Question: 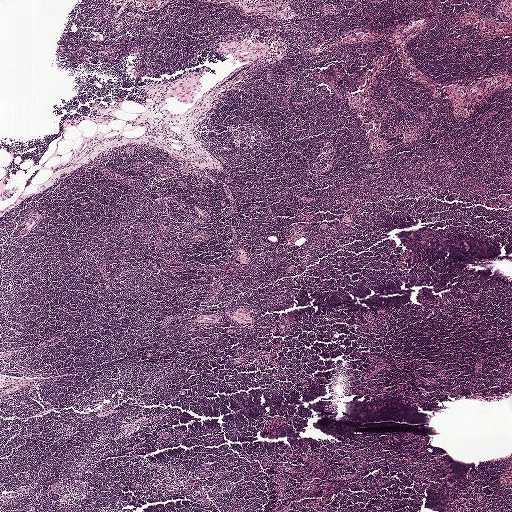
At roughly what magnification is this field shown?

Choices:
 (A) about 20×
 (B) about 5×
 (C) about 10×
 (D) about 40×
 (E) about 2.5×

Answer: (E) about 2.5×
H&E-stained section of a sentinel lymph node (breast cancer), from a whole-slide image, viewed at about 2.5×: the field is about 2.0 mm across.